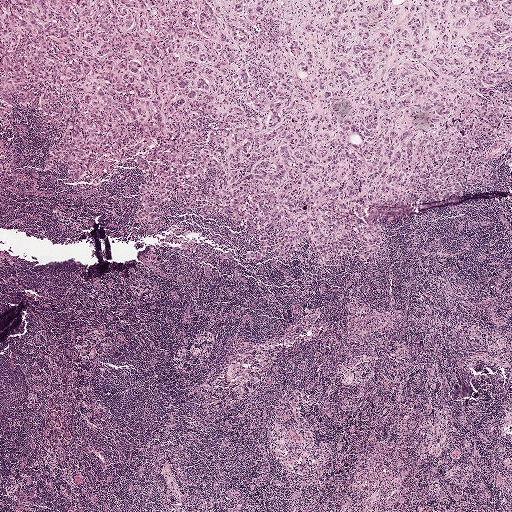
H&E-stained section of a sentinel lymph node (breast cancer), from a whole-slide image, viewed at about 2.5×: the field is about 2.0 mm across.
Metastatic tumour outline, simplified to 19 points and listed clockwise in crop pixels (x, y): (0, 0), (511, 0), (510, 165), (494, 157), (497, 179), (465, 193), (367, 206), (389, 228), (360, 262), (250, 263), (252, 229), (184, 209), (141, 227), (138, 168), (67, 179), (67, 164), (44, 166), (59, 130), (2, 106).
About 40% of the image area is annotated as tumour.